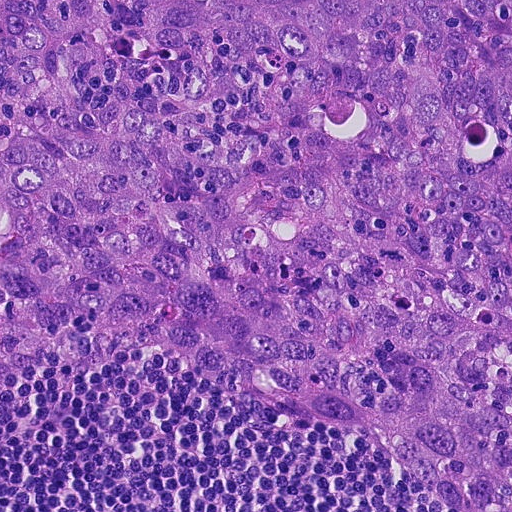
Lymph node section stained with H&E, from a whole-slide image of a breast-cancer sentinel node. Magnification about 20×, about 0.23 mm across the frame.
Metastatic tumour outline, simplified to 16 points and listed clockwise in crop pixels (x, y): (0, 0), (511, 0), (511, 216), (498, 219), (500, 268), (511, 275), (511, 511), (456, 511), (348, 430), (206, 389), (170, 356), (120, 350), (29, 382), (34, 399), (12, 442), (0, 443).
The annotated tumour makes up about 80% of the crop.